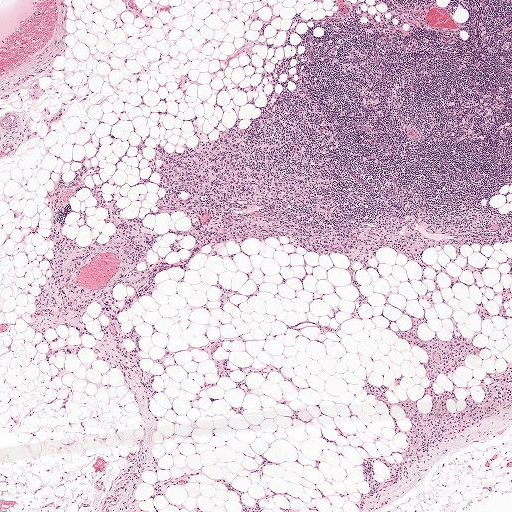
This is a crop of a whole-slide image: an H&E-stained breast-cancer sentinel lymph node section at roughly 2.5× magnification (the crop spans about 2.0 mm).
Boundaries of six metastatic tumour regions, simplified and listed clockwise, largest first: region 1: (489, 285), (500, 290), (502, 286), (504, 286), (505, 287), (510, 285), (509, 290), (511, 293), (511, 296), (504, 301), (504, 308), (507, 312), (511, 313), (511, 320), (504, 320), (501, 315), (498, 315), (490, 319), (487, 319), (485, 318), (484, 321), (480, 321), (477, 314), (473, 310), (473, 308), (476, 304), (479, 301), (483, 301), (487, 310), (497, 312), (497, 304), (499, 302), (500, 298), (499, 296), (490, 292); region 2: (217, 338), (222, 340), (221, 345), (214, 350), (214, 356), (227, 358), (227, 367), (230, 369), (228, 377), (225, 378), (218, 378), (213, 362), (210, 360), (204, 350), (199, 348), (203, 344); region 3: (214, 476), (222, 477), (227, 480), (230, 480), (234, 487), (236, 488), (242, 489), (245, 491), (245, 493), (240, 499), (240, 503), (242, 504), (246, 504), (252, 503), (253, 501), (254, 496), (259, 505), (259, 510), (257, 511), (237, 511), (239, 509), (239, 507), (238, 505), (238, 499), (237, 498), (236, 493), (233, 490), (228, 489), (213, 479); region 4: (239, 378), (243, 380), (251, 389), (250, 392), (246, 393), (235, 386), (233, 381); region 5: (79, 209), (83, 209), (85, 210), (85, 213), (87, 214), (87, 216), (85, 219), (85, 222), (88, 224), (88, 226), (78, 226), (78, 220), (79, 216), (78, 210); region 6: (229, 406), (242, 406), (244, 407), (244, 411), (241, 414), (233, 411).
Two more tumour regions are annotated: one covers about 20% of the frame and lies across most of its width and height; one covers about 5% of the frame and lies mostly in its bottom right.
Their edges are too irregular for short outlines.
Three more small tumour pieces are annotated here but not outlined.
About 25% of this field is tumour.